H&E-stained section of a sentinel lymph node (breast cancer), from a whole-slide image, viewed at about 10×: the field is about 0.5 mm across.
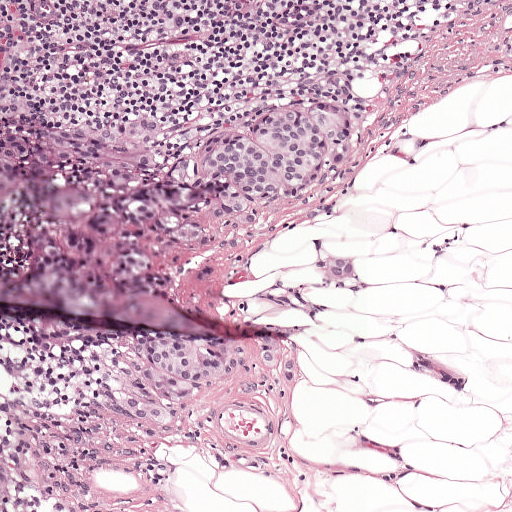
Boundaries of five metastatic tumour regions, simplified and listed clockwise, largest first: region 1: (318, 100), (343, 110), (334, 165), (320, 184), (234, 234), (176, 250), (154, 241), (146, 215), (158, 187), (212, 128), (292, 102); region 2: (160, 326), (193, 327), (285, 348), (278, 376), (248, 367), (172, 440), (124, 428), (90, 397); region 3: (138, 116), (157, 116), (152, 171), (118, 178), (83, 162), (49, 168), (5, 192), (0, 202), (0, 135); region 4: (334, 249), (366, 261), (366, 274), (361, 292), (331, 288), (320, 270); region 5: (129, 250), (157, 255), (157, 270), (136, 280), (116, 281), (107, 273), (110, 255).
About 15% of the image area is annotated as tumour.